Question: 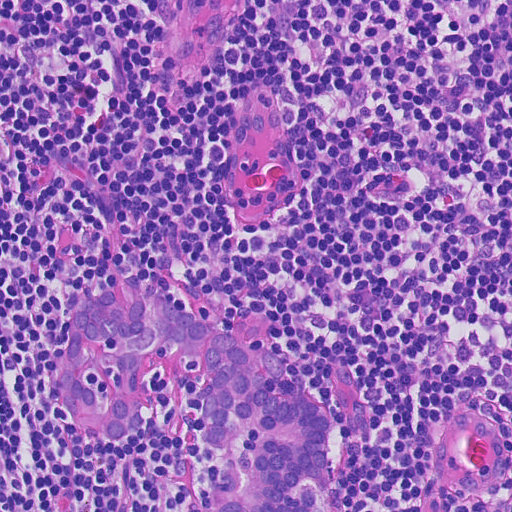
At roughly what magnification is this field shown?

Choices:
 (A) about 10×
 (B) about 5×
 (C) about 40×
 (D) about 2.5×
 (E) about 20×

Answer: (E) about 20×
A 0.23-mm field of an H&E-stained sentinel lymph node from a breast-cancer patient (whole-slide image), shown at about 20×.
Tumour region outline (a closed clockwise path, crop pixels): (132, 274), (268, 350), (313, 392), (332, 416), (333, 511), (204, 511), (224, 459), (198, 434), (206, 420), (198, 354), (167, 342), (146, 360), (141, 390), (149, 419), (111, 442), (71, 420), (54, 394), (80, 305).
About 15% of the image area is annotated as tumour.